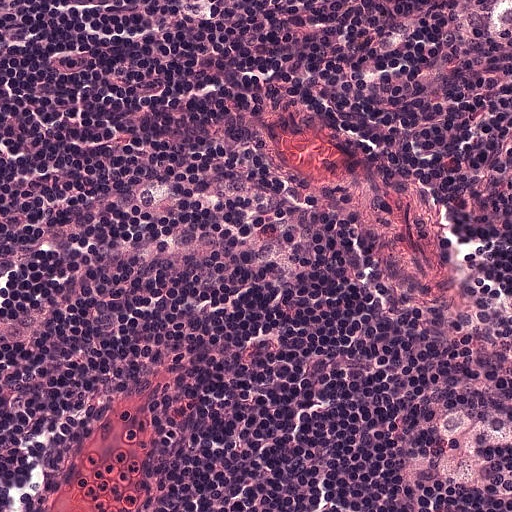
This is a crop of a whole-slide image: an H&E-stained breast-cancer sentinel lymph node section at roughly 20× magnification (the crop spans about 0.25 mm).